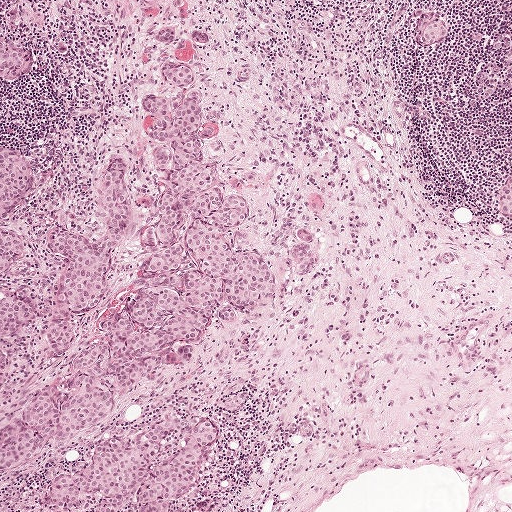
Lymph node section stained with H&E, from a whole-slide image of a breast-cancer sentinel node. Magnification about 5×, about 1 mm across the frame.
Metastatic tumour is annotated in this field.
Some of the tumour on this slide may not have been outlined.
Boundaries of two metastatic tumour regions, simplified and listed clockwise, largest first: region 1: (164, 66), (198, 66), (201, 116), (216, 126), (201, 145), (222, 188), (250, 200), (230, 246), (261, 256), (274, 292), (211, 324), (184, 365), (142, 375), (91, 434), (0, 475), (0, 426), (30, 421), (136, 294), (168, 186), (140, 102), (171, 91); region 2: (0, 32), (24, 40), (35, 46), (36, 51), (36, 65), (26, 76), (15, 82), (0, 82).
The annotated tumour makes up about 15% of the crop.